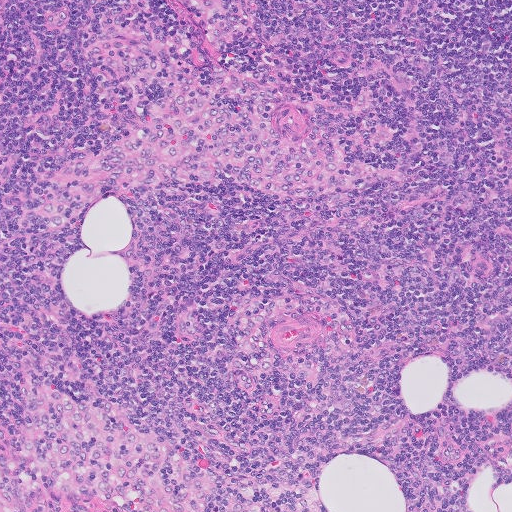
H&E-stained section of a sentinel lymph node (breast cancer), from a whole-slide image, viewed at about 10×: the field is about 0.51 mm across.